Question: 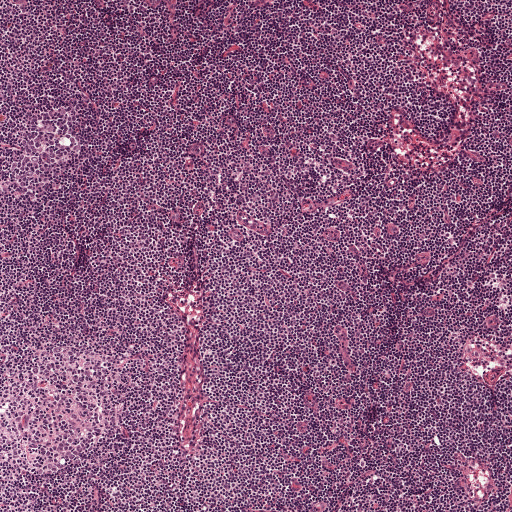
Which magnification is this H&E lymph node field most likely shown at?

Choices:
 (A) about 20×
 (B) about 5×
 (C) about 40×
 (D) about 10×
 (E) about 2.5×

Answer: (B) about 5×
Lymph node section stained with H&E, from a whole-slide image of a breast-cancer sentinel node. Magnification about 5×, about 1 mm across the frame.